Image:
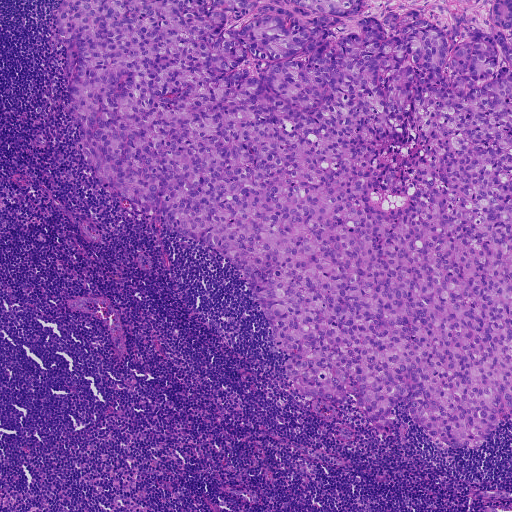
This is a crop of a whole-slide image: an H&E-stained breast-cancer sentinel lymph node section at roughly 5× magnification (the crop spans about 0.93 mm).
Question:
Show where the tumour is in this image.
Answer:
Tumour region outline (a closed clockwise path, crop pixels): (62, 0), (363, 0), (335, 29), (408, 9), (452, 35), (491, 34), (493, 2), (511, 0), (511, 419), (478, 448), (448, 448), (402, 402), (382, 431), (350, 396), (342, 407), (302, 396), (234, 266), (99, 184), (74, 123), (76, 47), (56, 46), (50, 27).
The annotated tumour makes up about 55% of the crop.